Question: 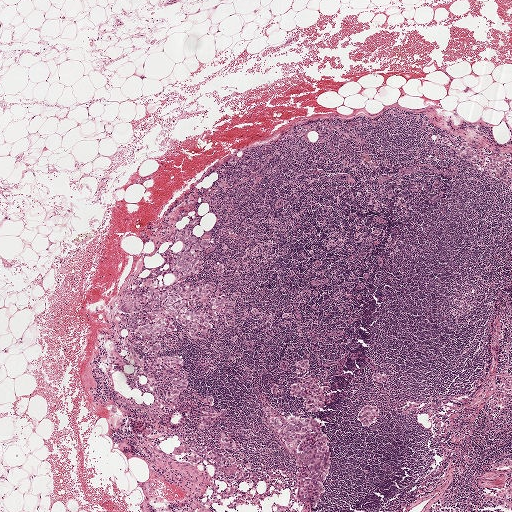
About what magnification does this crop show?

Choices:
 (A) about 2.5×
 (B) about 40×
 (C) about 20×
 (D) about 10×
 (E) about 5×

Answer: (A) about 2.5×
A 2.0-mm field of an H&E-stained sentinel lymph node from a breast-cancer patient (whole-slide image), shown at about 2.5×.
The eight largest tumour regions' boundaries, simplified and listed clockwise, largest first: region 1: (189, 229), (196, 237), (212, 239), (202, 268), (187, 278), (236, 293), (235, 304), (218, 316), (205, 337), (191, 338), (178, 324), (154, 352), (141, 350), (142, 340), (135, 327), (141, 323), (135, 318), (152, 308), (144, 290), (175, 281), (174, 251), (182, 242), (175, 239), (175, 231); region 2: (271, 405), (274, 414), (280, 417), (312, 416), (318, 417), (321, 422), (322, 429), (327, 437), (330, 458), (329, 469), (323, 481), (324, 491), (314, 503), (310, 500), (302, 502), (300, 499), (296, 455), (285, 448), (270, 425), (264, 412), (264, 406); region 3: (169, 354), (178, 356), (184, 361), (184, 364), (181, 364), (179, 367), (181, 370), (187, 372), (187, 385), (186, 388), (181, 390), (180, 394), (176, 396), (174, 400), (170, 400), (167, 396), (173, 374), (171, 371), (154, 368), (152, 362), (154, 358), (158, 357); region 4: (308, 377), (312, 378), (314, 382), (321, 387), (324, 395), (322, 408), (316, 412), (308, 410), (301, 397), (292, 395), (290, 392), (292, 383), (301, 382); region 5: (210, 395), (213, 397), (212, 406), (213, 408), (217, 411), (224, 408), (226, 413), (224, 416), (214, 417), (211, 425), (201, 427), (199, 421), (201, 415), (205, 413), (200, 407), (202, 405), (206, 405), (203, 401), (204, 396); region 6: (204, 444), (214, 452), (225, 456), (225, 459), (224, 464), (220, 467), (216, 467), (212, 460), (208, 457), (193, 462), (192, 457), (194, 452), (190, 449), (190, 446), (196, 447); region 7: (367, 405), (376, 406), (378, 412), (378, 416), (369, 425), (360, 423), (357, 417), (361, 409); region 8: (300, 359), (306, 359), (309, 360), (309, 367), (303, 373), (300, 375), (297, 375), (295, 366), (296, 360).
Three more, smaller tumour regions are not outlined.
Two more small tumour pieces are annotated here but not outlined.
Tumour covers about 5% of the frame.